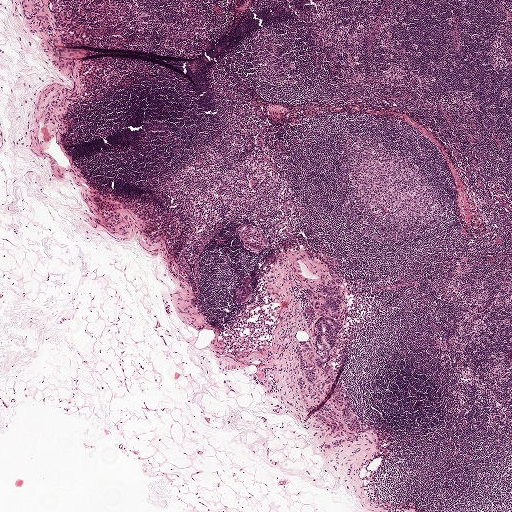
A 2.0-mm field of an H&E-stained sentinel lymph node from a breast-cancer patient (whole-slide image), shown at about 2.5×.
Boundaries of three metastatic tumour regions, simplified and listed clockwise, largest first: region 1: (336, 282), (346, 283), (345, 315), (331, 356), (330, 372), (361, 423), (357, 433), (343, 426), (341, 433), (336, 433), (297, 403), (299, 391), (310, 391), (315, 386), (314, 386), (307, 390), (295, 385), (300, 369), (294, 351), (306, 339), (314, 338), (312, 327), (299, 317), (300, 308); region 2: (243, 222), (262, 231), (267, 238), (266, 247), (259, 251), (244, 248), (236, 232), (236, 227); region 3: (248, 275), (250, 275), (253, 289), (253, 297), (250, 302), (245, 304), (241, 304), (238, 299), (234, 297), (236, 286).
The annotated tumour makes up about 5% of the crop.